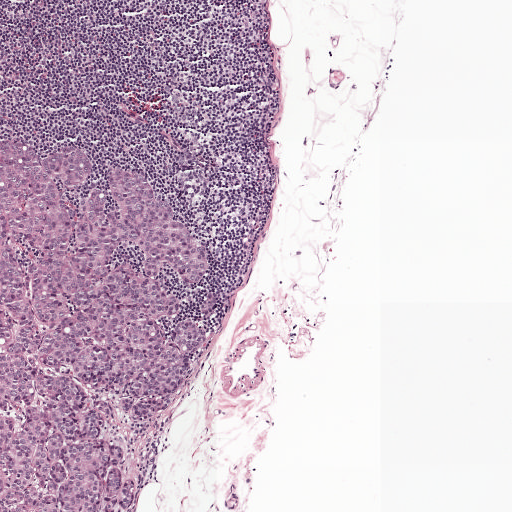
This is a crop of a whole-slide image: an H&E-stained breast-cancer sentinel lymph node section at roughly 5× magnification (the crop spans about 1 mm).
Metastatic tumour outline, simplified to 23 points and listed clockwise in crop pixels (x, y): (0, 139), (86, 155), (90, 182), (58, 182), (78, 205), (94, 185), (106, 210), (103, 172), (133, 168), (206, 252), (204, 279), (170, 264), (153, 281), (177, 295), (166, 344), (182, 318), (206, 336), (160, 429), (136, 438), (122, 411), (107, 419), (135, 503), (0, 511).
About 20% of this field is tumour.